Question: 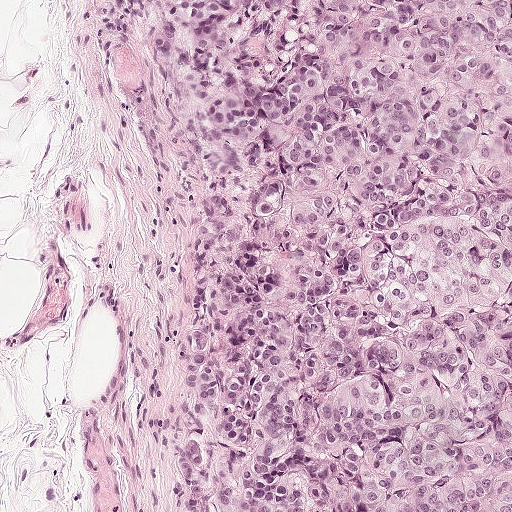
This is a crop of a whole-slide image: an H&E-stained breast-cancer sentinel lymph node section at roughly 10× magnification (the crop spans about 0.5 mm).
What fraction of the image area is metastatic tumour?

Choices:
 (A) about 25% to 45%
 (B) none: no tumour is outlined
 (C) about 50% or more
 (D) about 5% or less
 (E) about 10% to 20%

Answer: (C) about 50% or more
About 65% of the field is tumour.
Metastatic tumour outline, simplified to 7 points and listed clockwise in crop pixels (x, y): (511, 0), (511, 511), (174, 507), (202, 182), (188, 150), (188, 87), (134, 1).